Image:
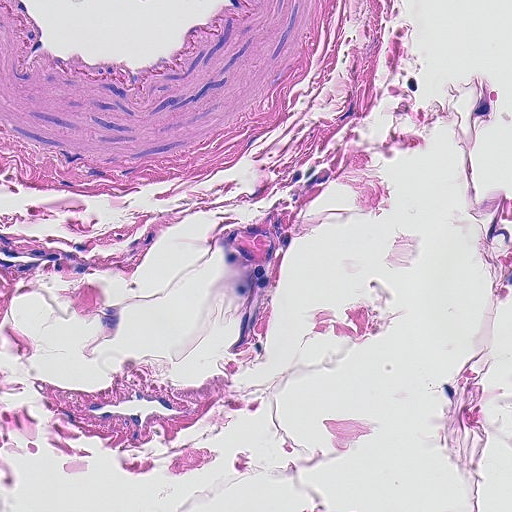
H&E-stained section of a sentinel lymph node (breast cancer), from a whole-slide image, viewed at about 20×: the field is about 0.23 mm across.
Question:
Is there metastatic carcinoma in this field?
Answer:
No: no metastatic tumour is outlined anywhere in this field.